A 1-mm field of an H&E-stained sentinel lymph node from a breast-cancer patient (whole-slide image), shown at about 5×.
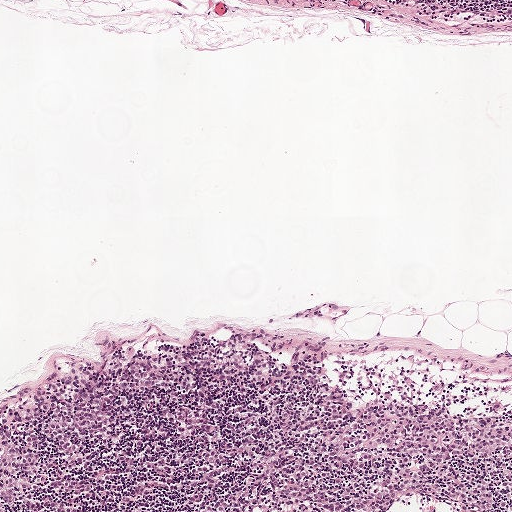
Two metastatic tumour regions, each outlined as a closed clockwise path in crop pixels (x, y), largest first: region 1: (170, 351), (179, 367), (179, 382), (165, 393), (112, 413), (108, 444), (88, 461), (94, 497), (83, 511), (0, 511), (1, 412), (22, 383), (49, 366); region 2: (412, 402), (474, 415), (511, 431), (511, 460), (401, 460), (343, 452), (329, 446), (324, 437), (326, 426), (365, 403).
About 10% of the image area is annotated as tumour.